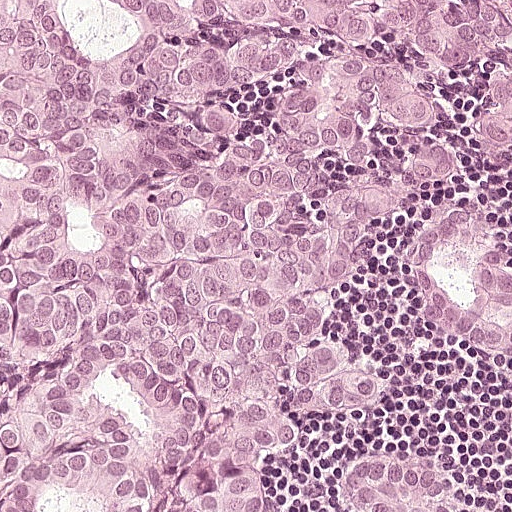
A 0.25-mm field of an H&E-stained sentinel lymph node from a breast-cancer patient (whole-slide image), shown at about 20×.
Outlines of two tumour regions, largest first (closed clockwise paths, crop pixels): region 1: (0, 0), (510, 8), (511, 188), (492, 197), (488, 212), (511, 244), (511, 371), (468, 354), (406, 308), (401, 249), (420, 199), (399, 208), (344, 304), (384, 394), (278, 468), (275, 506), (0, 511); region 2: (395, 446), (436, 455), (434, 460), (442, 462), (449, 477), (454, 480), (459, 511), (342, 511), (338, 508), (336, 492), (349, 466), (364, 455), (382, 453).
About 90% of the image area is annotated as tumour.